Image:
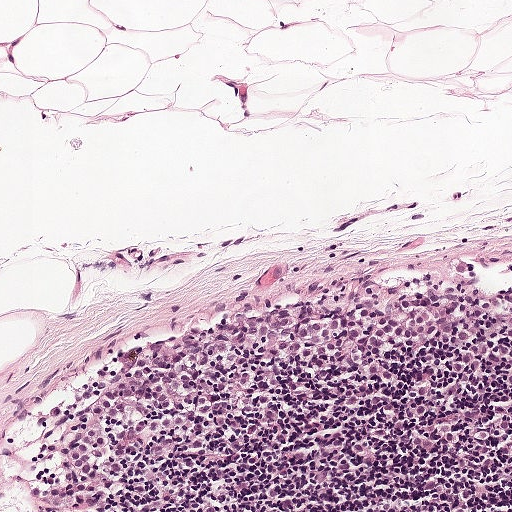
A 0.5-mm field of an H&E-stained sentinel lymph node from a breast-cancer patient (whole-slide image), shown at about 10×.
Question:
Which parts of this field are metastatic tumour? Answer with the outline of each region, in pixels.
Answer:
One metastatic tumour region; its boundary, reduced to 11 corners and listed clockwise: (511, 247), (511, 378), (274, 386), (159, 435), (126, 472), (90, 491), (32, 491), (1, 475), (3, 444), (43, 366), (84, 336).
About 20% of the image area is annotated as tumour.